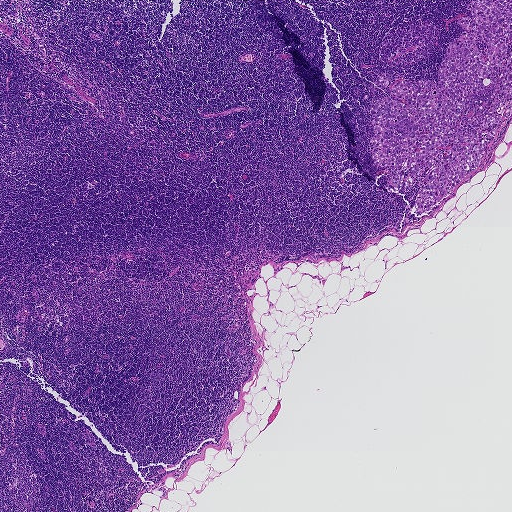
This is a crop of a whole-slide image: an H&E-stained breast-cancer sentinel lymph node section at roughly 2.5× magnification (the crop spans about 1.9 mm).
Outlines of two tumour regions, largest first (closed clockwise paths, crop pixels): region 1: (511, 0), (511, 117), (498, 124), (478, 167), (418, 215), (416, 195), (432, 167), (407, 188), (390, 188), (386, 180), (396, 174), (375, 164), (369, 140), (375, 101), (395, 100), (396, 80), (415, 86), (425, 79), (437, 84), (451, 40), (466, 32), (456, 21), (472, 14), (469, 2); region 2: (381, 75), (385, 81), (388, 80), (389, 83), (387, 86), (384, 86), (377, 85), (374, 83), (378, 76).
Tumour covers about 5% of the frame.